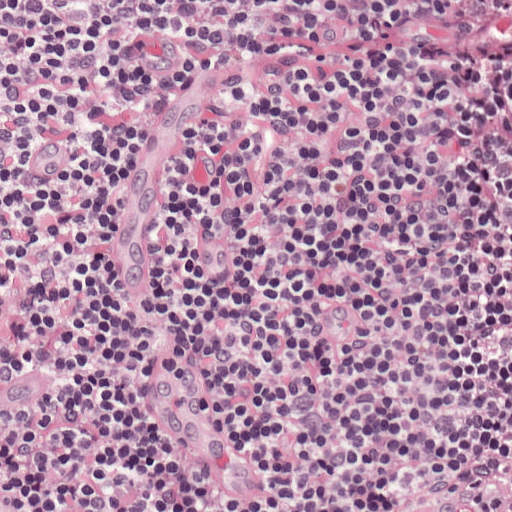
A 0.25-mm field of an H&E-stained sentinel lymph node from a breast-cancer patient (whole-slide image), shown at about 20×.